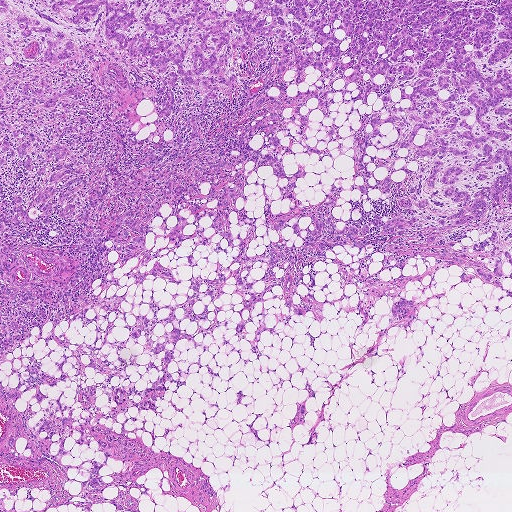
H&E-stained section of a sentinel lymph node (breast cancer), from a whole-slide image, viewed at about 2.5×: the field is about 1.9 mm across.
Three metastatic tumour regions, each outlined as a closed clockwise path in crop pixels (x, y), largest first: region 1: (0, 0), (511, 0), (502, 277), (440, 269), (362, 327), (332, 260), (435, 258), (334, 246), (254, 283), (256, 341), (238, 247), (204, 216), (190, 267), (165, 204), (138, 270), (183, 280), (137, 286), (133, 257), (100, 296), (132, 325), (218, 260), (229, 323), (158, 323), (209, 350), (99, 422), (182, 428), (151, 445), (140, 430), (124, 438), (97, 426), (60, 460), (95, 458), (140, 511), (44, 508), (89, 475), (6, 461); region 2: (0, 498), (2, 498), (4, 501), (5, 504), (4, 507), (6, 510), (9, 510), (11, 507), (14, 500), (15, 507), (16, 510), (20, 511), (0, 511); region 3: (199, 478), (203, 479), (206, 481), (212, 495), (212, 497), (211, 497), (204, 492), (199, 484).
Tumour covers about 65% of the frame.